Question: 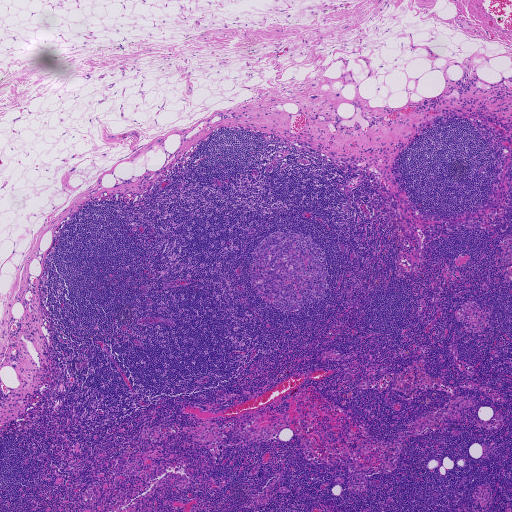
About what magnification does this crop show?

Choices:
 (A) about 10×
 (B) about 2.5×
 (C) about 40×
 (D) about 20×
 (E) about 5×

Answer: (B) about 2.5×
A 1.9-mm field of an H&E-stained sentinel lymph node from a breast-cancer patient (whole-slide image), shown at about 2.5×.